Image:
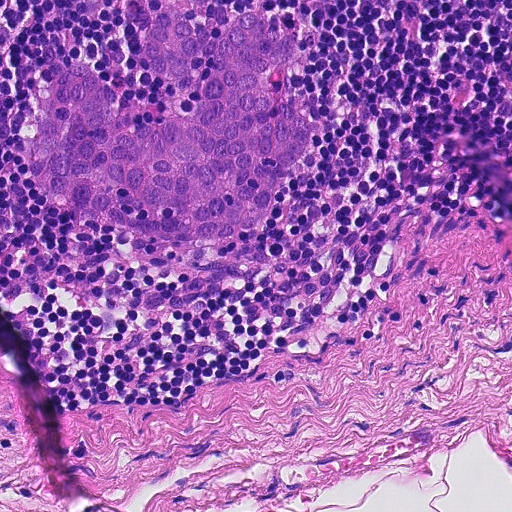
H&E-stained section of a sentinel lymph node (breast cancer), from a whole-slide image, viewed at about 20×: the field is about 0.23 mm across.
Question:
Which parts of this field are metastatic tumour?
Answer:
Tumour region outline (a closed clockwise path, crop pixels): (162, 2), (216, 30), (241, 12), (272, 13), (298, 50), (270, 66), (266, 84), (314, 123), (308, 152), (282, 173), (257, 230), (166, 239), (106, 230), (34, 195), (24, 166), (28, 134), (70, 52), (115, 93), (124, 122), (186, 118), (210, 60), (188, 82), (156, 78), (135, 56).
Tumour covers about 15% of the frame.